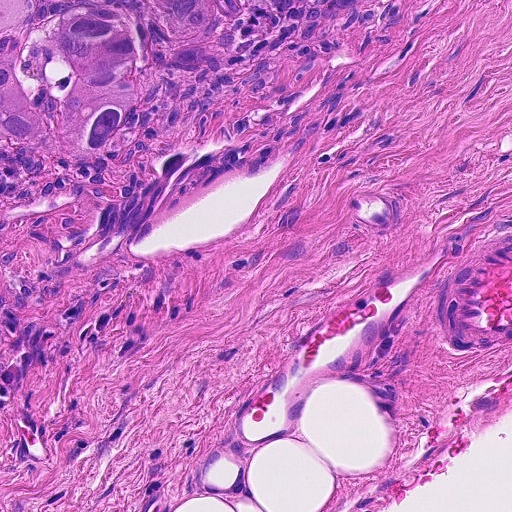
A 0.23-mm field of an H&E-stained sentinel lymph node from a breast-cancer patient (whole-slide image), shown at about 20×.
This field holds annotated metastatic tumour.
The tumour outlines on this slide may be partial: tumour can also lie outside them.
Metastatic tumour outline, simplified to 11 points and listed clockwise in crop pixels (x, y): (0, 0), (236, 0), (236, 16), (219, 34), (237, 51), (198, 80), (148, 92), (121, 137), (101, 154), (74, 158), (0, 140).
About 10% of the image area is annotated as tumour.